Image:
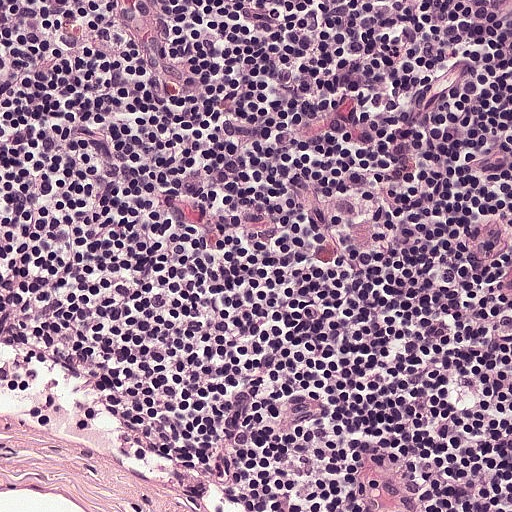
H&E-stained section of a sentinel lymph node (breast cancer), from a whole-slide image, viewed at about 20×: the field is about 0.25 mm across.
Question:
Does this lymph node field contain metastatic tumour?
Answer:
No: no metastatic tumour is outlined anywhere in this field.